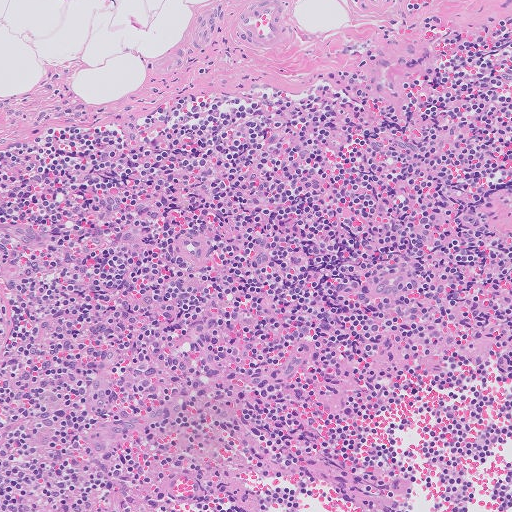
This is a crop of a whole-slide image: an H&E-stained breast-cancer sentinel lymph node section at roughly 10× magnification (the crop spans about 0.51 mm).